Question: 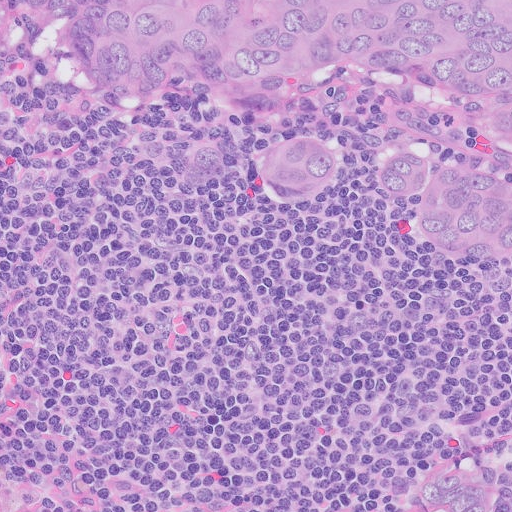
This is a crop of a whole-slide image: an H&E-stained breast-cancer sentinel lymph node section at roughly 20× magnification (the crop spans about 0.26 mm).
Estimate the proportion of this field that is metastatic tumour.

Choices:
 (A) about 50% or more
 (B) about 5% or less
 (C) about 25% to 45%
 (D) none: no tumour is outlined
 (E) about 10% to 20%

Answer: (C) about 25% to 45%
About 35% of the field is tumour.
Two metastatic tumour regions, each outlined as a closed clockwise path in crop pixels (x, y), largest first: region 1: (24, 0), (511, 0), (511, 263), (496, 278), (290, 232), (245, 178), (244, 107), (182, 124), (114, 109), (56, 75), (10, 25); region 2: (447, 466), (486, 482), (499, 511), (422, 511), (413, 508), (418, 487).